Question: 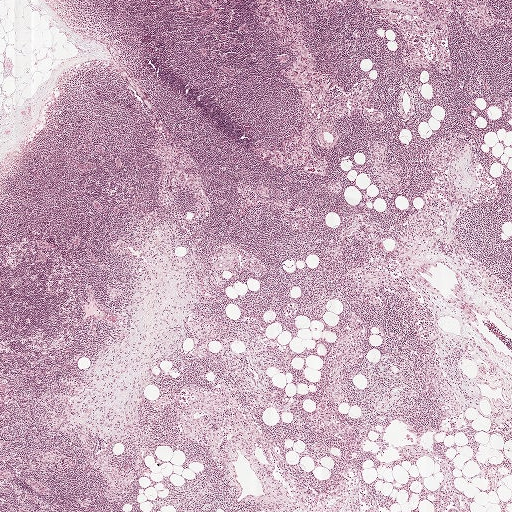
Which magnification is this H&E lymph node field most likely shown at?

Choices:
 (A) about 5×
 (B) about 2.5×
 (C) about 10×
 (D) about 20×
 (E) about 40×

Answer: (B) about 2.5×
H&E-stained section of a sentinel lymph node (breast cancer), from a whole-slide image, viewed at about 2.5×: the field is about 2.0 mm across.